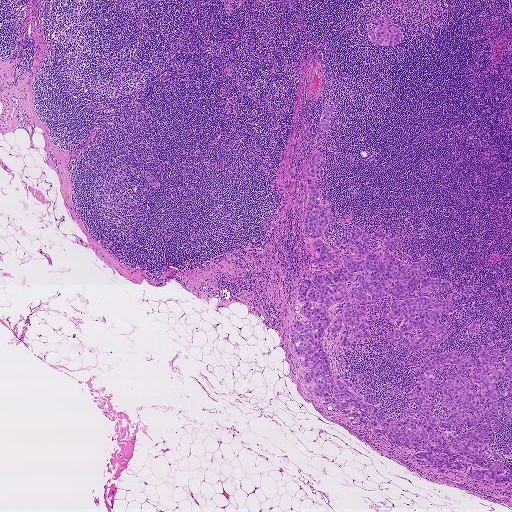
Lymph node section stained with H&E, from a whole-slide image of a breast-cancer sentinel node. Magnification about 2.5×, about 1.9 mm across the frame.
Two metastatic tumour regions, each outlined as a closed clockwise path in crop pixels (x, y), largest first: region 1: (377, 19), (389, 19), (402, 31), (402, 37), (400, 42), (394, 45), (382, 46), (370, 40), (368, 28), (375, 28), (373, 24); region 2: (328, 104), (333, 106), (333, 113), (330, 118), (330, 131), (323, 131), (319, 120), (323, 108).
One more annotated tumour region covers about 10% of the frame and lies mostly in its bottom right.
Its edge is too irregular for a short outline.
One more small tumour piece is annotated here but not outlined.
Tumour covers about 10% of the frame.